H&E-stained section of a sentinel lymph node (breast cancer), from a whole-slide image, viewed at about 20×: the field is about 0.25 mm across.
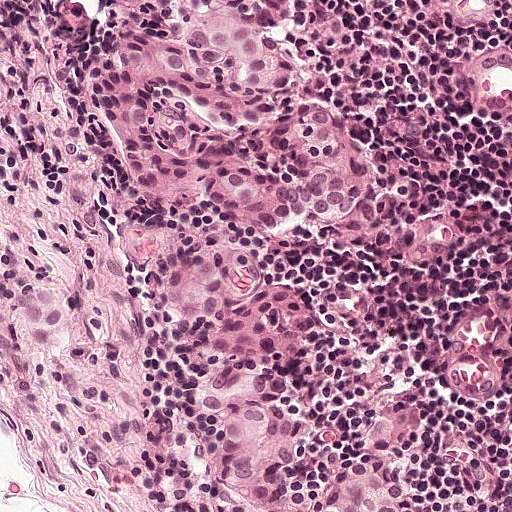
Tumour region outline (a closed clockwise path, crop pixels): (0, 0), (316, 0), (314, 62), (358, 152), (356, 203), (294, 248), (239, 236), (198, 202), (186, 202), (185, 230), (265, 258), (248, 315), (216, 336), (262, 404), (312, 424), (316, 442), (286, 484), (310, 492), (374, 465), (418, 511), (117, 511), (82, 452), (2, 400).
About 55% of this field is tumour.